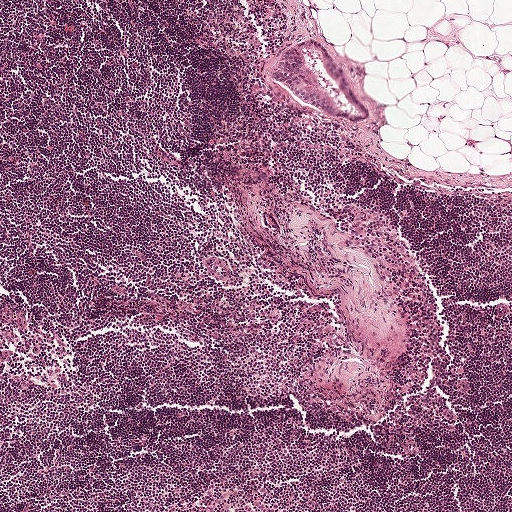
H&E-stained section of a sentinel lymph node (breast cancer), from a whole-slide image, viewed at about 5×: the field is about 1 mm across.
One metastatic tumour region; its boundary, reduced to 18 corners and listed clockwise: (310, 38), (313, 40), (313, 48), (308, 50), (304, 56), (306, 64), (312, 71), (313, 84), (317, 92), (322, 95), (322, 106), (315, 109), (306, 107), (299, 97), (270, 78), (268, 70), (272, 64), (285, 50).
Under 5% of this field is tumour.